Image:
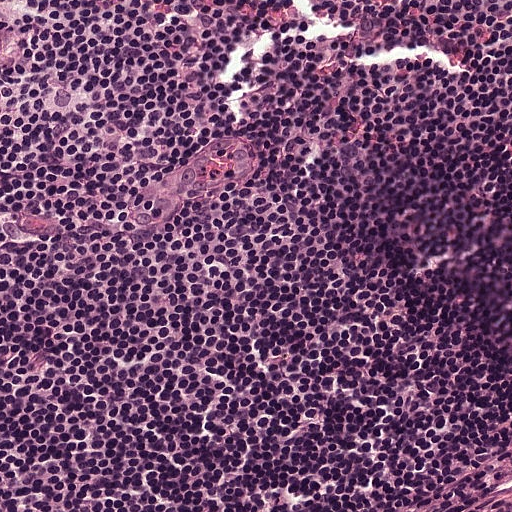
Lymph node section stained with H&E, from a whole-slide image of a breast-cancer sentinel node. Magnification about 20×, about 0.25 mm across the frame.
Question:
Is any metastatic breast cancer visible in this crop?
Answer:
No, this field holds no outlined metastasis.